Lymph node section stained with H&E, from a whole-slide image of a breast-cancer sentinel node. Magnification about 10×, about 0.5 mm across the frame.
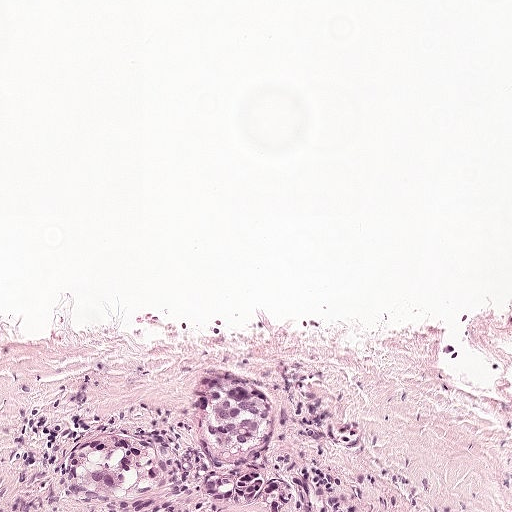
Outlines of three tumour regions, largest first (closed clockwise paths, crop pixels): region 1: (104, 434), (140, 439), (148, 446), (160, 444), (182, 455), (191, 462), (197, 488), (185, 491), (166, 511), (110, 511), (100, 504), (76, 498), (67, 491), (66, 466), (74, 452); region 2: (220, 375), (259, 386), (262, 392), (273, 398), (278, 408), (278, 421), (272, 442), (245, 458), (230, 458), (221, 455), (201, 432), (195, 404), (198, 391), (205, 379); region 3: (248, 467), (263, 468), (268, 474), (271, 484), (286, 479), (290, 481), (291, 493), (288, 507), (282, 509), (273, 509), (263, 504), (261, 501), (255, 507), (238, 509), (226, 502), (210, 501), (206, 498), (203, 484), (223, 475), (234, 479), (240, 477), (242, 472).
About 5% of the image area is annotated as tumour.